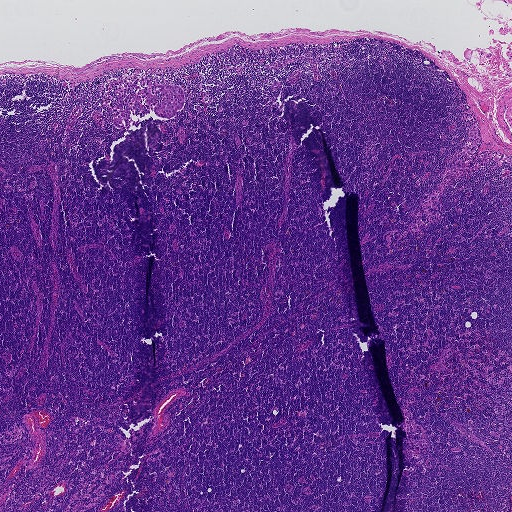
Lymph node section stained with H&E, from a whole-slide image of a breast-cancer sentinel node. Magnification about 2.5×, about 1.9 mm across the frame.
Metastatic tumour outline, simplified to 24 points and listed clockwise in crop pixels (x, y): (149, 80), (153, 85), (166, 84), (181, 87), (183, 105), (175, 115), (170, 119), (154, 114), (151, 110), (130, 110), (133, 120), (138, 120), (136, 126), (124, 128), (115, 126), (112, 121), (118, 100), (117, 94), (122, 97), (123, 109), (136, 92), (132, 85), (147, 85), (146, 81).
Tumour covers under 5% of the frame.